H&E-stained section of a sentinel lymph node (breast cancer), from a whole-slide image, viewed at about 10×: the field is about 0.46 mm across.
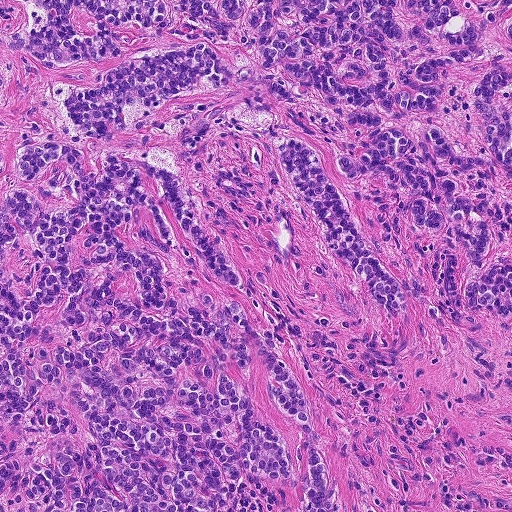
Metastatic tumour is annotated in this field.
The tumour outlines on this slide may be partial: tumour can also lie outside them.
Tumour region outline (a closed clockwise path, crop pixels): (0, 0), (511, 0), (511, 318), (436, 310), (425, 256), (387, 252), (415, 304), (400, 335), (370, 314), (300, 206), (304, 244), (284, 273), (268, 263), (262, 203), (216, 202), (236, 232), (230, 258), (260, 324), (312, 400), (345, 511), (0, 511).
About 80% of the image area is annotated as tumour.